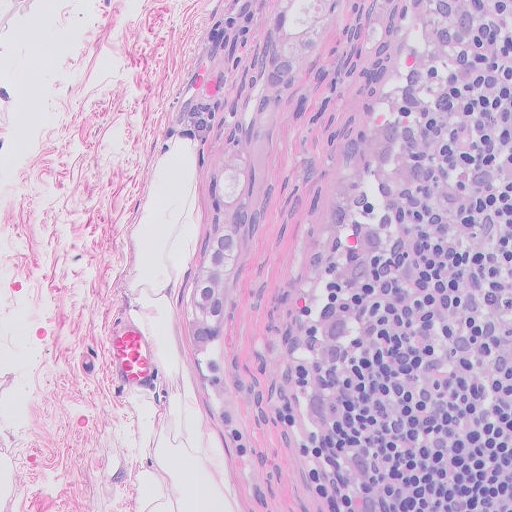
Lymph node section stained with H&E, from a whole-slide image of a breast-cancer sentinel node. Magnification about 20×, about 0.26 mm across the frame.
Metastatic tumour outline, simplified to 14 points and listed clockwise in crop pixels (x, y): (279, 0), (343, 0), (334, 26), (294, 80), (276, 119), (258, 228), (231, 286), (226, 351), (236, 416), (218, 425), (191, 366), (188, 302), (205, 238), (214, 154).
About 10% of the image area is annotated as tumour.